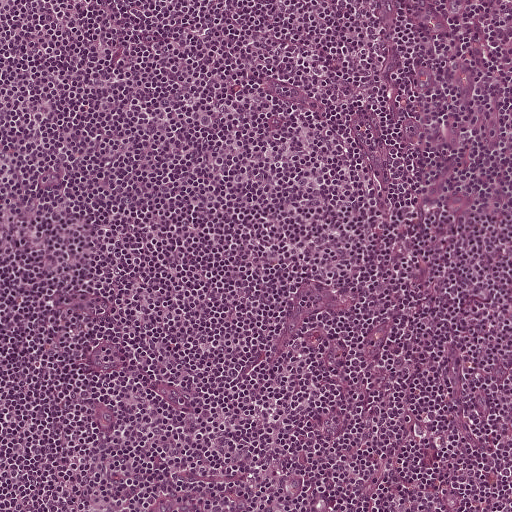
This is a crop of a whole-slide image: an H&E-stained breast-cancer sentinel lymph node section at roughly 10× magnification (the crop spans about 0.5 mm).